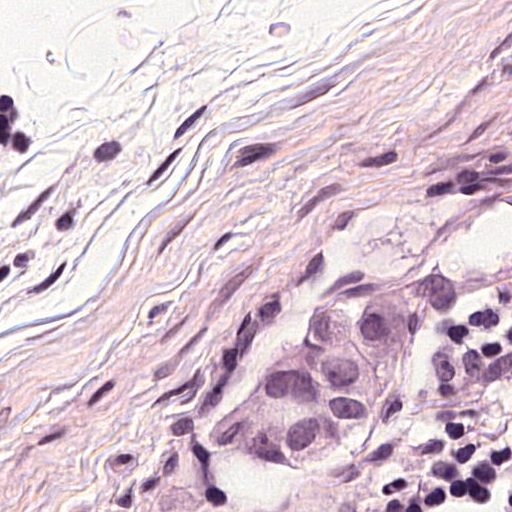
H&E-stained section of a sentinel lymph node (breast cancer), from a whole-slide image, viewed at about 40×: the field is about 0.12 mm across.
Question: Trace the edge of each tumour region in this crop, as (x, y) pixel points.
Answer: Metastatic tumour outline, simplified to 17 points and listed clockwise in crop pixels (x, y): (454, 259), (467, 267), (471, 290), (462, 319), (435, 330), (428, 356), (401, 390), (375, 401), (357, 427), (354, 446), (257, 481), (217, 480), (196, 469), (196, 430), (222, 390), (270, 359), (343, 280).
The annotated tumour makes up about 10% of the crop.